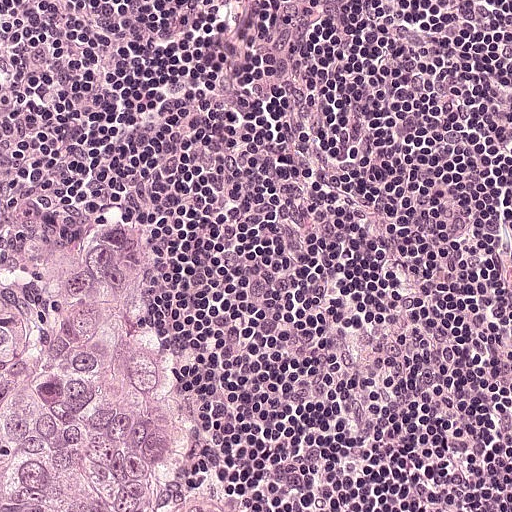
Lymph node section stained with H&E, from a whole-slide image of a breast-cancer sentinel node. Magnification about 20×, about 0.25 mm across the frame.
Metastatic tumour outline, simplified to 11 points and listed clockwise in crop pixels (x, y): (94, 226), (136, 244), (160, 304), (160, 350), (138, 386), (153, 486), (208, 478), (244, 509), (0, 511), (0, 230), (42, 250).
About 15% of the image area is annotated as tumour.